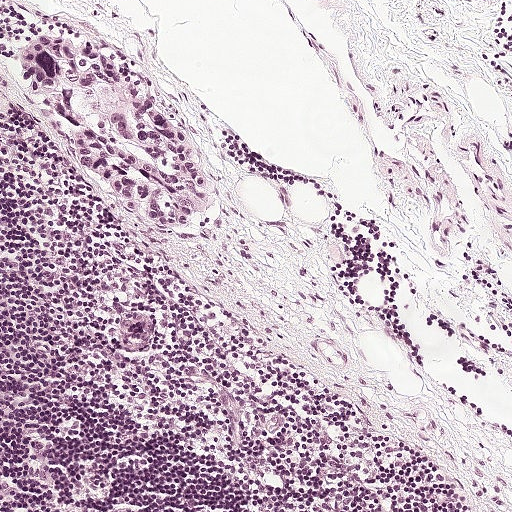
Lymph node section stained with H&E, from a whole-slide image of a breast-cancer sentinel node. Magnification about 10×, about 0.5 mm across the frame.
Question: Which parts of this field are metastatic tumour? Answer with the outline of each region, in pixels.
Answer: One metastatic tumour region; its boundary, reduced to 17 corners and listed clockwise: (37, 34), (53, 34), (115, 58), (152, 92), (171, 120), (190, 132), (210, 194), (204, 227), (189, 236), (172, 236), (146, 226), (115, 200), (88, 172), (67, 128), (46, 113), (19, 63), (19, 52).
About 5% of this field is tumour.